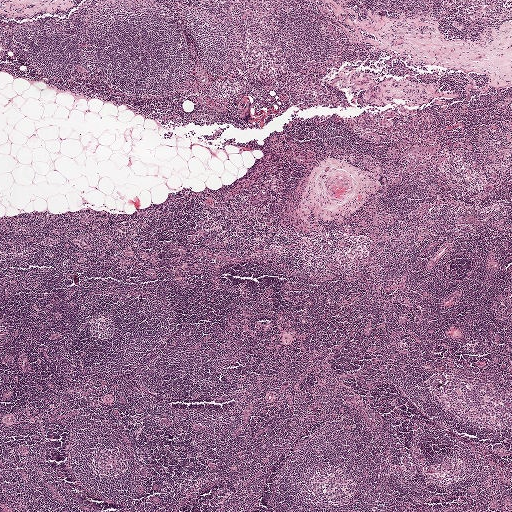
A 2.0-mm field of an H&E-stained sentinel lymph node from a breast-cancer patient (whole-slide image), shown at about 2.5×.
Outlines of two tumour regions, largest first (closed clockwise paths, crop pixels): region 1: (389, 109), (394, 111), (394, 116), (391, 118), (394, 122), (389, 128), (381, 128), (377, 125), (383, 114); region 2: (400, 105), (408, 108), (414, 108), (417, 110), (417, 112), (415, 114), (411, 115), (404, 114), (399, 112), (397, 109).
The annotated tumour makes up under 5% of the crop.